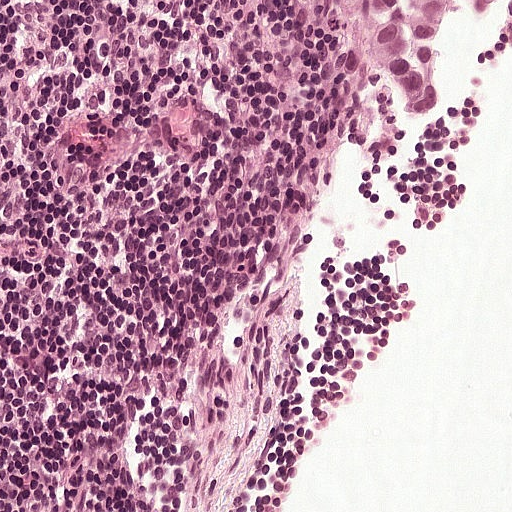
A 0.25-mm field of an H&E-stained sentinel lymph node from a breast-cancer patient (whole-slide image), shown at about 20×.
Metastatic tumour is annotated in this field.
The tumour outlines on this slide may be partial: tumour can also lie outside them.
Boundaries of two metastatic tumour regions, simplified and listed clockwise, largest first: region 1: (348, 0), (464, 0), (463, 64), (455, 82), (456, 97), (448, 112), (408, 124), (391, 118), (372, 78); region 2: (464, 0), (511, 0), (511, 3), (505, 10), (490, 17).
The annotated tumour makes up about 5% of the crop.